Question: 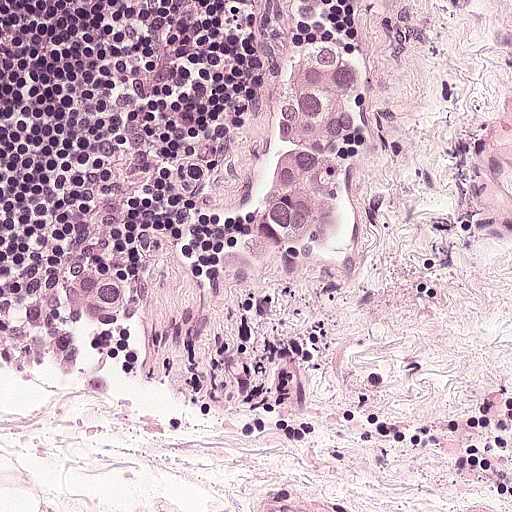
Lymph node section stained with H&E, from a whole-slide image of a breast-cancer sentinel node. Magnification about 20×, about 0.25 mm across the frame.
About how much of this crop is taken up by metastatic carcinoma?

Choices:
 (A) none: no tumour is outlined
 (B) about 5% or less
 (C) about 25% to 45%
 (D) about 50% or more
 (E) about 10% to 20%

Answer: (B) about 5% or less
About 5% of the field is tumour.
The outlined metastatic tumour's edge, as a closed clockwise path of 13 points: (298, 0), (296, 25), (300, 34), (353, 64), (350, 161), (320, 242), (304, 257), (264, 252), (252, 224), (254, 197), (274, 124), (274, 50), (261, 2).